Image:
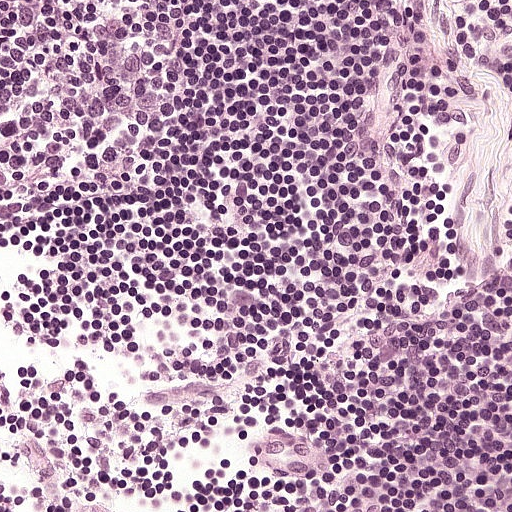
H&E-stained section of a sentinel lymph node (breast cancer), from a whole-slide image, viewed at about 20×: the field is about 0.25 mm across.
Question:
Is any metastatic breast cancer visible in this crop?
Answer:
No: no metastatic tumour is outlined anywhere in this field.